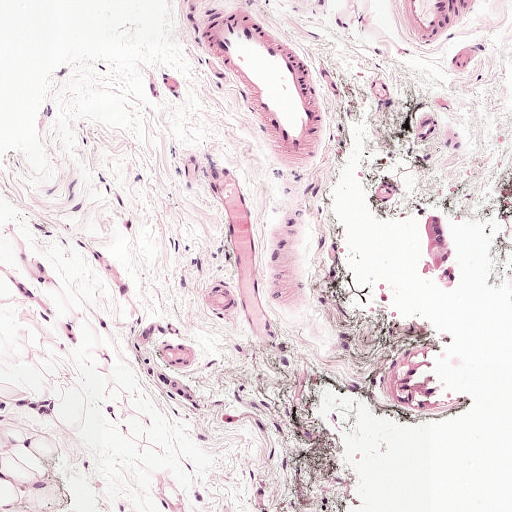
This is a crop of a whole-slide image: an H&E-stained breast-cancer sentinel lymph node section at roughly 10× magnification (the crop spans about 0.5 mm).
Metastatic tumour outline, simplified to 10 points and listed clockwise in crop pixels (x, y): (447, 211), (447, 231), (459, 269), (459, 288), (443, 291), (434, 279), (420, 277), (426, 254), (420, 221), (426, 215).
Under 5% of this field is tumour.